Lymph node section stained with H&E, from a whole-slide image of a breast-cancer sentinel node. Magnification about 40×, about 0.12 mm across the frame.
Image:
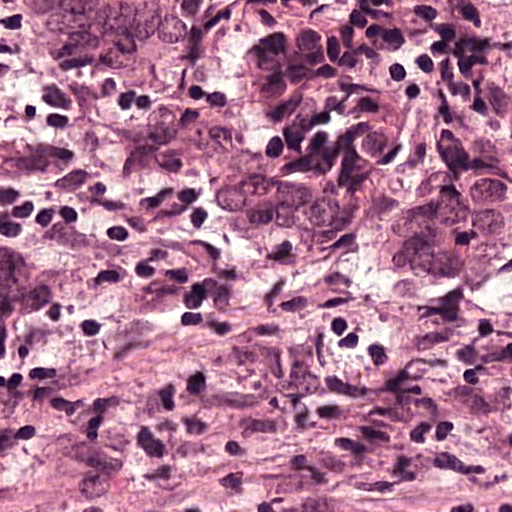
Question:
Trace the edge of each tumour region in this crop, as (x, y) pixel points.
Answer:
Boundaries of two metastatic tumour regions, simplified and listed clockwise, largest first: region 1: (240, 0), (270, 121), (311, 199), (414, 215), (441, 274), (436, 315), (336, 354), (295, 346), (189, 218), (148, 143), (102, 108), (64, 58), (42, 5); region 2: (0, 159), (49, 177), (49, 183), (77, 198), (89, 227), (95, 227), (89, 248), (58, 289), (61, 345), (55, 377), (24, 436), (2, 460).
About 30% of the image area is annotated as tumour.